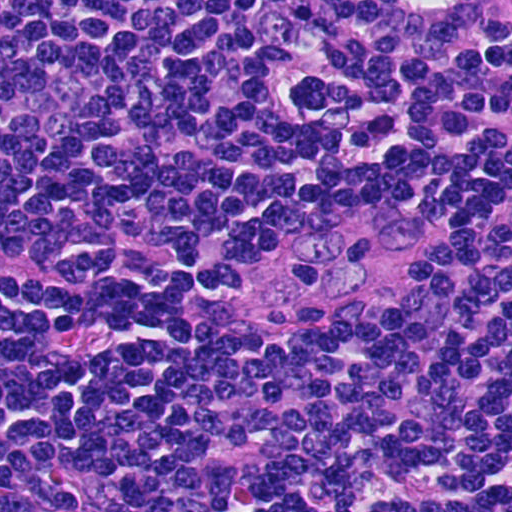
A 0.12-mm field of an H&E-stained sentinel lymph node from a breast-cancer patient (whole-slide image), shown at about 40×.
The outlined metastatic tumour's edge, as a closed clockwise path of 10 points: (367, 204), (421, 209), (445, 253), (411, 291), (362, 316), (309, 319), (243, 314), (243, 261), (284, 231), (336, 220).
The annotated tumour makes up about 5% of the crop.